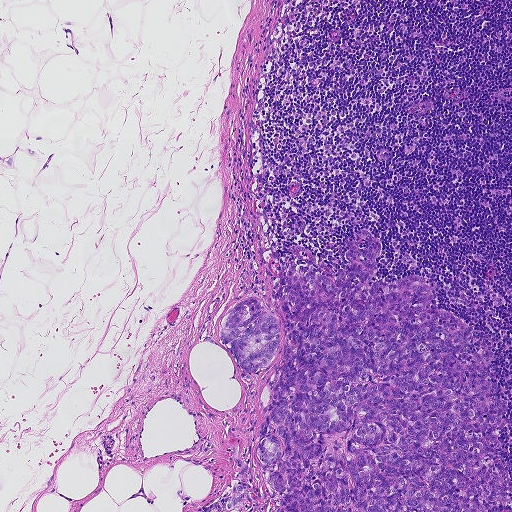
Lymph node section stained with H&E, from a whole-slide image of a breast-cancer sentinel node. Magnification about 5×, about 0.93 mm across the frame.
Two metastatic tumour regions, each outlined as a closed clockwise path in crop pixels (x, y), largest first: region 1: (362, 229), (382, 244), (377, 280), (439, 285), (438, 309), (478, 333), (466, 352), (493, 351), (487, 380), (507, 403), (491, 432), (511, 504), (276, 511), (274, 470), (256, 454), (285, 338), (275, 284), (317, 273), (335, 284), (350, 267), (346, 242); region 2: (246, 298), (259, 299), (266, 310), (276, 317), (279, 323), (280, 336), (276, 355), (265, 372), (249, 373), (238, 366), (228, 349), (222, 345), (219, 333), (220, 326), (232, 310).
Tumour covers about 20% of the frame.